Image:
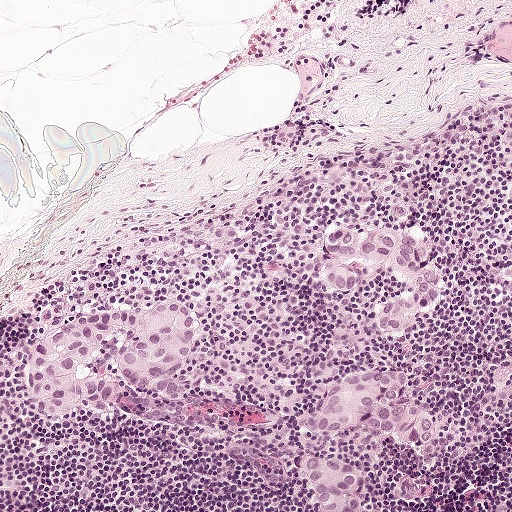
Lymph node section stained with H&E, from a whole-slide image of a breast-cancer sentinel node. Magnification about 10×, about 0.5 mm across the frame.
Question:
Which parts of this field are metastatic tumour? Answer with the outline of each region, in pixels.
Answer:
Four metastatic tumour regions, each outlined as a closed clockwise path in crop pixels (x, y), largest first: region 1: (170, 297), (193, 311), (197, 331), (185, 365), (171, 376), (162, 376), (148, 390), (116, 398), (108, 416), (54, 416), (30, 404), (27, 358), (40, 336), (95, 300), (120, 306); region 2: (330, 222), (399, 227), (421, 236), (444, 277), (439, 305), (390, 335), (381, 332), (372, 323), (372, 319), (382, 303), (402, 289), (400, 277), (376, 267), (348, 296), (330, 294), (319, 286), (314, 272), (314, 264), (319, 257), (318, 239); region 3: (386, 369), (406, 372), (408, 401), (426, 408), (434, 420), (430, 441), (418, 448), (407, 448), (395, 440), (362, 427), (343, 436), (321, 433), (318, 430), (317, 414), (323, 398), (354, 375); region 4: (294, 453), (347, 463), (362, 472), (362, 503), (361, 511), (323, 511), (319, 502), (311, 494), (304, 475), (288, 463).
The annotated tumour makes up about 10% of the crop.